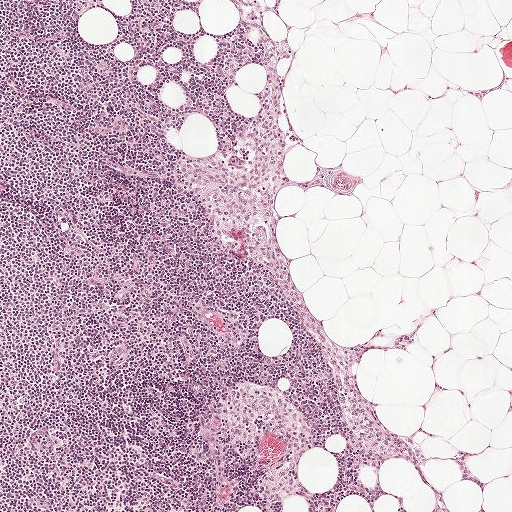
H&E-stained section of a sentinel lymph node (breast cancer), from a whole-slide image, viewed at about 5×: the field is about 1 mm across.
Question: Does this lymph node field contain metastatic tumour?
Answer: No: no metastatic tumour is outlined anywhere in this field.